A 1-mm field of an H&E-stained sentinel lymph node from a breast-cancer patient (whole-slide image), shown at about 5×.
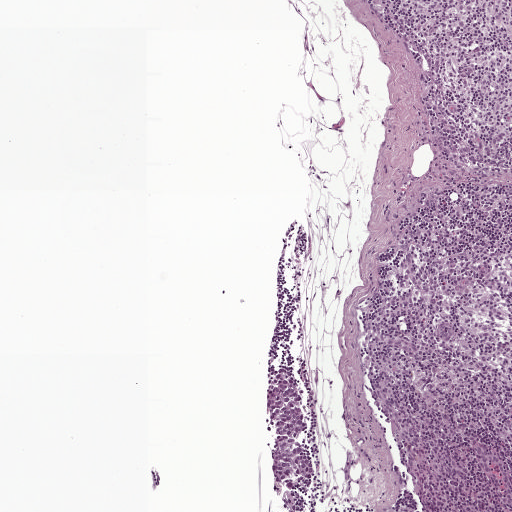
Tumour region outline (a closed clockwise path, crop pixels): (287, 365), (293, 368), (300, 379), (303, 391), (302, 404), (308, 428), (301, 438), (301, 443), (309, 452), (314, 463), (314, 477), (296, 494), (298, 511), (283, 510), (284, 488), (269, 475), (267, 451), (272, 438), (268, 432), (265, 388), (266, 376), (274, 366).
The annotated tumour makes up under 5% of the crop.